Question: 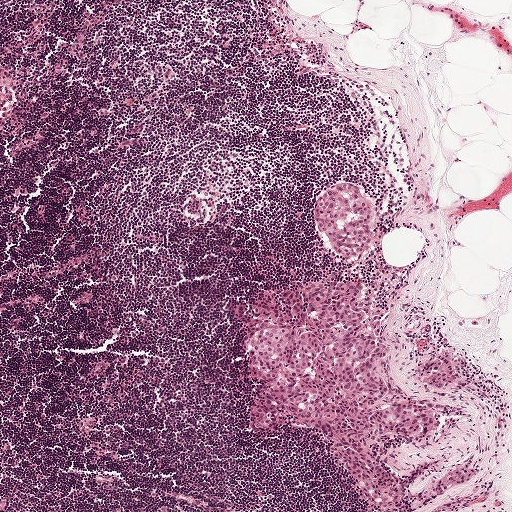
A 1-mm field of an H&E-stained sentinel lymph node from a breast-cancer patient (whole-slide image), shown at about 5×.
About how much of this crop is taken up by metastatic carcinoma?

Choices:
 (A) about 5% or less
 (B) about 10% to 20%
 (C) about 25% to 45%
 (D) about 50% or more
 (E) none: no tumour is outlined

Answer: (B) about 10% to 20%
About 10% of the field is tumour.
Outlines of four tumour regions, largest first (closed clockwise paths, crop pixels): region 1: (322, 279), (352, 284), (390, 346), (382, 368), (391, 386), (436, 418), (424, 434), (379, 439), (404, 511), (366, 511), (354, 480), (313, 432), (248, 431), (251, 401), (262, 387), (246, 370), (242, 340), (254, 317), (264, 308), (283, 309), (287, 295); region 2: (340, 182), (346, 184), (363, 191), (370, 201), (376, 216), (376, 224), (368, 251), (362, 257), (352, 260), (338, 259), (320, 237), (314, 222), (313, 207), (320, 193); region 3: (442, 352), (449, 356), (460, 369), (460, 376), (456, 382), (433, 390), (422, 384), (419, 373), (424, 362); region 4: (470, 459), (477, 473), (449, 495), (434, 496), (431, 489), (435, 479), (455, 465).